H&E-stained section of a sentinel lymph node (breast cancer), from a whole-slide image, viewed at about 20×: the field is about 0.25 mm across.
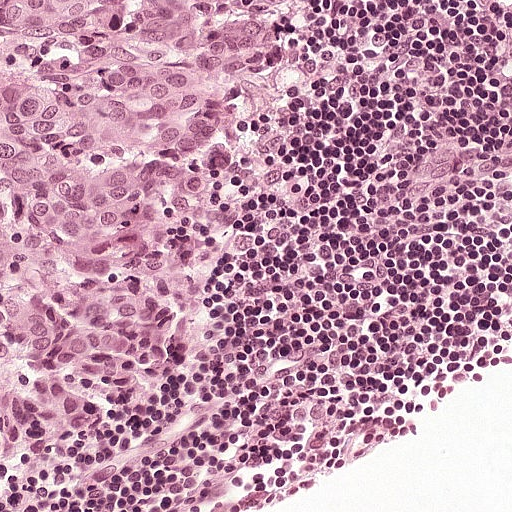
Question: Which parts of this field are metastatic tumour?
Answer: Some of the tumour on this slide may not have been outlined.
Metastatic tumour outline, simplified to 7 points and listed clockwise in crop pixels (x, y): (0, 0), (367, 0), (256, 138), (197, 350), (158, 429), (33, 511), (0, 511).
About 45% of the image area is annotated as tumour.